Question: 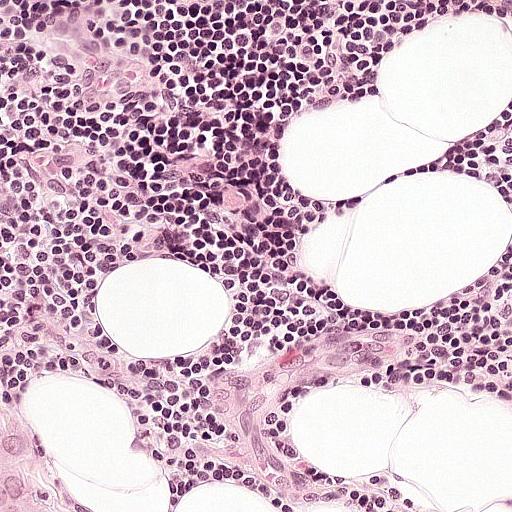
H&E-stained section of a sentinel lymph node (breast cancer), from a whole-slide image, viewed at about 20×: the field is about 0.25 mm across.
What fraction of the image area is metastatic tumour?

Choices:
 (A) about 50% or more
 (B) about 10% to 20%
 (C) about 25% to 45%
 (D) about 5% or less
 (E) none: no tumour is outlined

Answer: (D) about 5% or less
About 5% of the field is tumour.
Tumour region outline (a closed clockwise path, crop pixels): (0, 310), (30, 380), (53, 406), (104, 502), (116, 511), (0, 511).